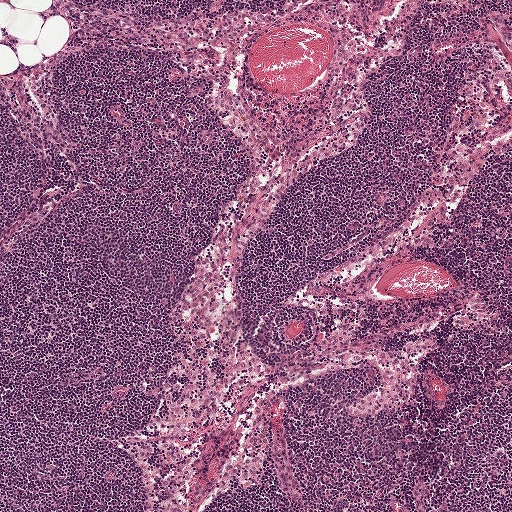
H&E-stained section of a sentinel lymph node (breast cancer), from a whole-slide image, viewed at about 5×: the field is about 1 mm across.
Question: Is any metastatic breast cancer visible in this crop?
Answer: No: no metastatic tumour is outlined anywhere in this field.